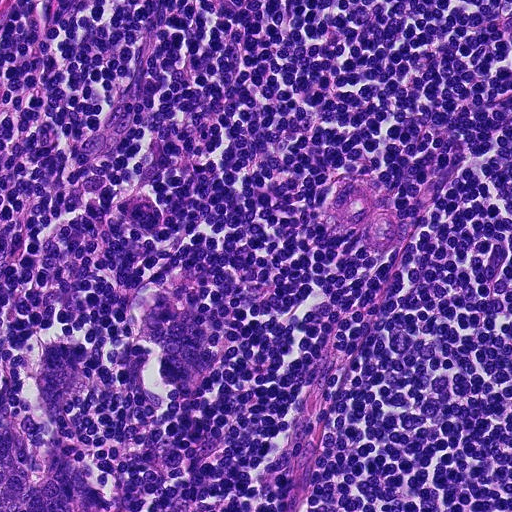
This is a crop of a whole-slide image: an H&E-stained breast-cancer sentinel lymph node section at roughly 20× magnification (the crop spans about 0.23 mm).
Tumour region outline (a closed clockwise path, crop pixels): (148, 277), (194, 277), (225, 310), (224, 356), (209, 400), (154, 400), (110, 387), (66, 410), (98, 495), (89, 511), (0, 511), (0, 392), (24, 332), (69, 330), (100, 352), (132, 335), (132, 302).
About 10% of the image area is annotated as tumour.